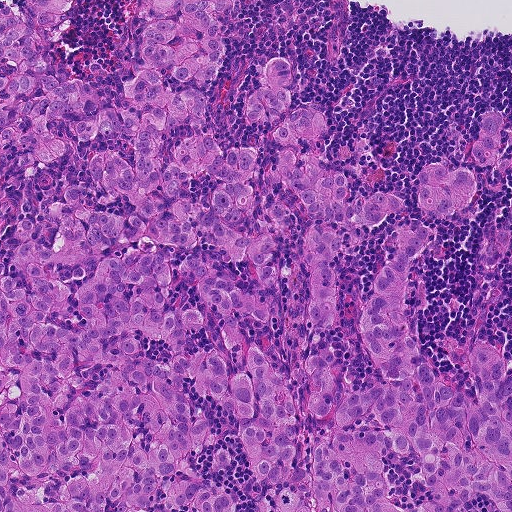
A 0.46-mm field of an H&E-stained sentinel lymph node from a breast-cancer patient (whole-slide image), shown at about 10×.
This field holds annotated metastatic tumour.
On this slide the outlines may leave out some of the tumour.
Metastatic tumour outline, simplified to 22 points and listed clockwise in crop pixels (x, y): (73, 0), (52, 67), (118, 118), (142, 0), (232, 0), (204, 116), (265, 190), (243, 100), (292, 64), (300, 151), (404, 200), (338, 230), (345, 392), (418, 170), (502, 111), (406, 289), (477, 406), (445, 345), (502, 355), (511, 511), (0, 511), (0, 7).
The annotated tumour makes up about 70% of the crop.